Question: 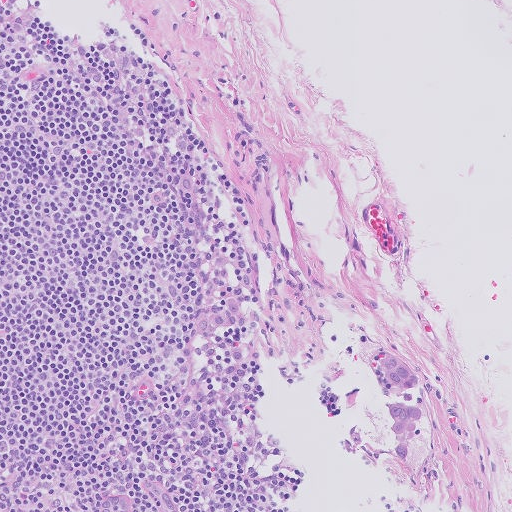
A 0.51-mm field of an H&E-stained sentinel lymph node from a breast-cancer patient (whole-slide image), shown at about 10×.
Estimate the proportion of this field that is metastatic tumour.

Choices:
 (A) about 25% to 45%
 (B) about 10% to 20%
 (C) about 50% or more
 (D) none: no tumour is outlined
 (E) about 5% or less

Answer: (E) about 5% or less
Under 5% of the field is tumour.
Outlines of two tumour regions, largest first (closed clockwise paths, crop pixels): region 1: (390, 404), (417, 406), (422, 409), (422, 416), (416, 421), (414, 435), (409, 440), (409, 454), (406, 460), (400, 458), (396, 451), (394, 437), (391, 431), (391, 417), (387, 411); region 2: (384, 351), (391, 354), (410, 369), (419, 383), (412, 392), (412, 400), (406, 402), (400, 392), (394, 391), (379, 367), (376, 361), (377, 354).